Lymph node section stained with H&E, from a whole-slide image of a breast-cancer sentinel node. Magnification about 2.5×, about 1.9 mm across the frame.
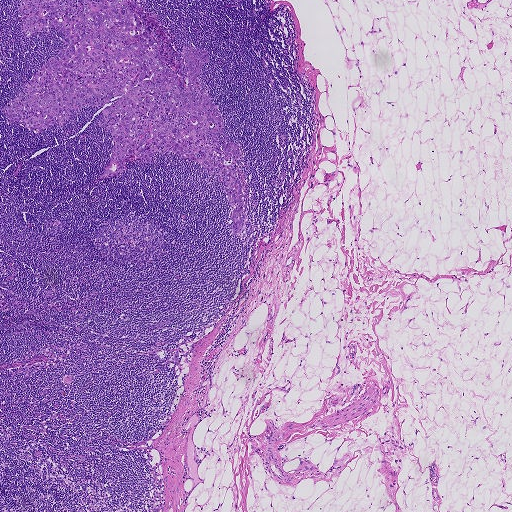
Tumour region outline (a closed clockwise path, crop pixels): (126, 0), (180, 55), (183, 45), (207, 50), (201, 79), (224, 129), (214, 141), (242, 148), (239, 234), (220, 179), (173, 152), (94, 181), (113, 141), (95, 104), (39, 135), (10, 125), (0, 109), (65, 39), (53, 27), (19, 33), (20, 2).
Tumour covers about 10% of the frame.